Image:
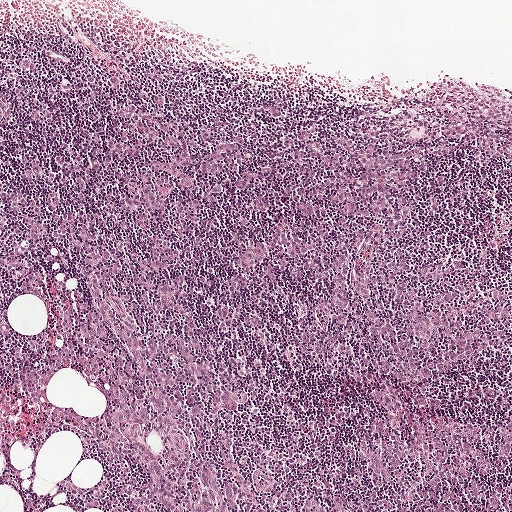
This is a crop of a whole-slide image: an H&E-stained breast-cancer sentinel lymph node section at roughly 5× magnification (the crop spans about 1 mm).
Question:
Is there metastatic carcinoma in this field?
Answer:
Yes.
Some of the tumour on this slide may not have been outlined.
Tumour region outline (a closed clockwise path, crop pixels): (0, 45), (125, 75), (198, 110), (272, 97), (511, 105), (511, 511), (72, 511), (61, 486), (97, 488), (97, 457), (64, 432), (0, 455).
About 80% of the image area is annotated as tumour.